Question: 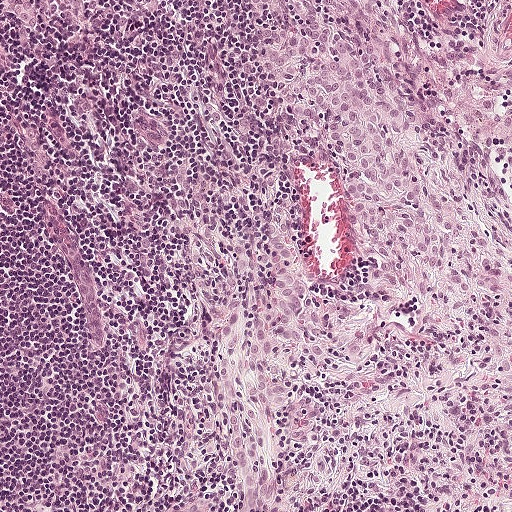
Lymph node section stained with H&E, from a whole-slide image of a breast-cancer sentinel node. Magnification about 10×, about 0.5 mm across the frame.
Roughly what share of this field is metastatic tumour?

Choices:
 (A) about 5% or less
 (B) about 50% or more
 (C) about 25% to 45%
 (D) none: no tumour is outlined
 (E) about 10% to 20%

Answer: (E) about 10% to 20%
About 10% of the field is tumour.
Metastatic tumour outline, simplified to 21 points and listed clockwise in crop pixels (x, y): (254, 1), (311, 4), (398, 66), (419, 106), (426, 152), (443, 196), (459, 215), (469, 216), (442, 274), (428, 274), (415, 262), (387, 285), (368, 277), (359, 262), (350, 170), (317, 147), (288, 105), (246, 79), (250, 63), (267, 49), (267, 16).